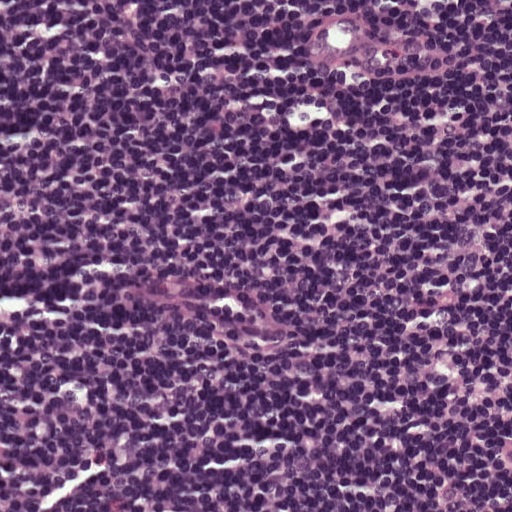
H&E-stained section of a sentinel lymph node (breast cancer), from a whole-slide image, viewed at about 20×: the field is about 0.25 mm across.